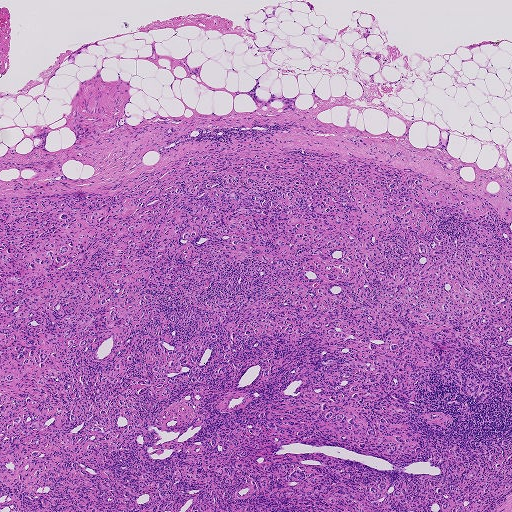
H&E-stained section of a sentinel lymph node (breast cancer), from a whole-slide image, viewed at about 2.5×: the field is about 1.9 mm across.
Tumour region outline (a closed clockwise path, crop pixels): (266, 150), (368, 160), (485, 199), (511, 229), (511, 495), (491, 511), (0, 511), (0, 202), (112, 194), (190, 154).
The annotated tumour makes up about 65% of the crop.